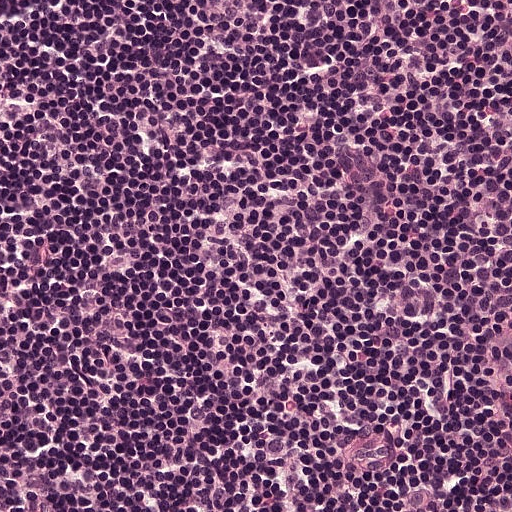
A 0.25-mm field of an H&E-stained sentinel lymph node from a breast-cancer patient (whole-slide image), shown at about 20×.